Question: 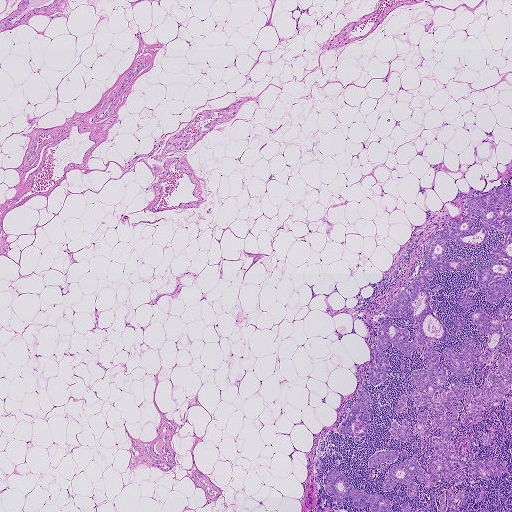
H&E-stained section of a sentinel lymph node (breast cancer), from a whole-slide image, viewed at about 2.5×: the field is about 1.9 mm across.
Roughly what share of this field is metastatic tumour?

Choices:
 (A) about 50% or more
 (B) about 25% to 45%
 (C) none: no tumour is outlined
 (D) about 5% or less
 (E) about 10% to 20%

Answer: (E) about 10% to 20%
Boundaries of eight metastatic tumour regions, simplified and listed clockwise, largest first: region 1: (332, 468), (339, 470), (346, 482), (356, 490), (364, 492), (368, 495), (378, 494), (392, 501), (390, 506), (392, 508), (388, 511), (373, 511), (368, 502), (363, 508), (358, 508), (352, 499), (347, 497), (342, 498), (341, 503), (334, 501), (323, 487), (326, 473); region 2: (365, 388), (369, 398), (368, 409), (370, 416), (367, 431), (358, 442), (354, 442), (352, 439), (354, 436), (339, 434), (337, 431), (339, 427), (359, 393); region 3: (394, 419), (401, 426), (402, 420), (407, 419), (410, 433), (408, 442), (392, 440), (389, 434), (386, 439), (391, 420); region 4: (393, 449), (397, 450), (398, 454), (392, 463), (381, 463), (376, 468), (372, 468), (368, 462), (368, 458), (378, 451); region 5: (449, 489), (451, 489), (454, 494), (456, 496), (457, 494), (458, 491), (460, 490), (463, 490), (464, 492), (464, 495), (464, 498), (462, 500), (459, 500), (457, 502), (458, 511), (457, 511), (449, 511), (451, 508), (446, 505), (444, 511), (439, 511), (438, 506), (440, 504), (439, 498), (440, 496), (442, 494), (444, 496), (445, 501), (447, 491); region 6: (460, 296), (471, 297), (473, 303), (472, 308), (466, 310), (457, 304), (457, 301); region 7: (424, 412), (426, 417), (423, 424), (425, 432), (423, 435), (421, 435), (417, 431), (416, 426), (419, 414); region 8: (491, 431), (494, 432), (495, 435), (493, 437), (493, 439), (490, 444), (487, 445), (485, 444), (481, 440), (479, 435), (481, 433), (487, 434), (488, 432).
One more annotated tumour region covers about 5% of the frame and lies mostly in its bottom right.
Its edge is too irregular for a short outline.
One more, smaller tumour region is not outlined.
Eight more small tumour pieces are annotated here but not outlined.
About 10% of the field is tumour.